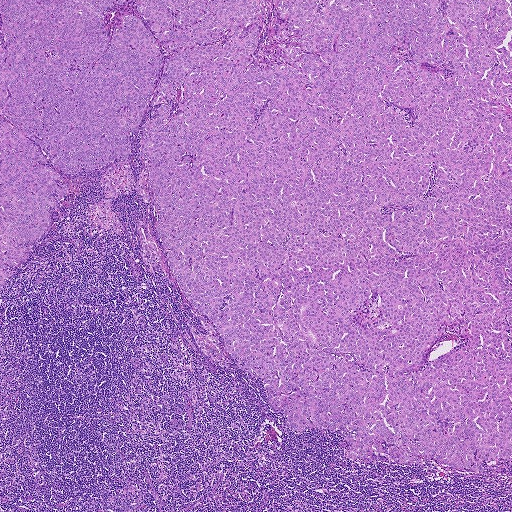
Lymph node section stained with H&E, from a whole-slide image of a breast-cancer sentinel node. Magnification about 2.5×, about 1.9 mm across the frame.
Question: Is there metastatic carcinoma in this field?
Answer: Yes.
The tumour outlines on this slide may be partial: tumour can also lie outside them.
The outlined metastatic tumour's edge, as a closed clockwise path of 21 points: (0, 0), (511, 0), (505, 462), (477, 473), (349, 457), (354, 429), (297, 433), (273, 411), (159, 237), (138, 147), (160, 105), (181, 111), (183, 87), (151, 104), (157, 80), (128, 157), (97, 169), (67, 172), (29, 138), (68, 193), (1, 286).
The annotated tumour makes up about 65% of the crop.